Question: 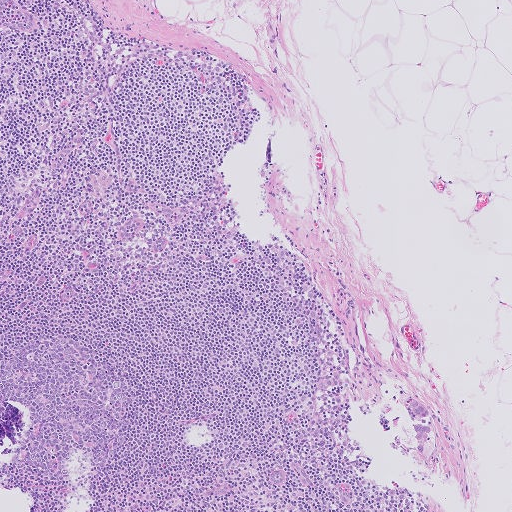
About what magnification does this crop show?

Choices:
 (A) about 20×
 (B) about 5×
 (C) about 2.5×
 (D) about 40×
 (E) about 10×

Answer: (B) about 5×
H&E-stained section of a sentinel lymph node (breast cancer), from a whole-slide image, viewed at about 5×: the field is about 1.0 mm across.
Boundaries of two metastatic tumour regions, simplified and listed clockwise, largest first: region 1: (414, 425), (428, 425), (430, 427), (430, 431), (428, 433), (426, 440), (424, 442), (423, 452), (419, 451), (418, 448), (415, 438), (415, 431), (413, 428); region 2: (408, 399), (415, 399), (424, 407), (429, 414), (425, 418), (426, 422), (422, 423), (420, 418), (416, 418), (409, 406).
The annotated tumour makes up under 5% of the crop.